A 0.5-mm field of an H&E-stained sentinel lymph node from a breast-cancer patient (whole-slide image), shown at about 10×.
Image:
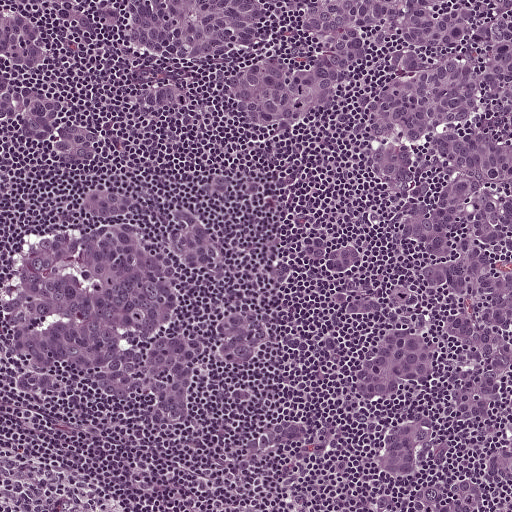
Question:
Where is the metastatic tumour in this field? Give each region's outline as (x, y) pixel points.
Answer:
The outlined metastatic tumour's edge, as a closed clockwise path of 36 points: (0, 0), (511, 0), (511, 511), (373, 510), (389, 421), (363, 402), (310, 461), (242, 458), (356, 383), (376, 338), (317, 286), (272, 303), (260, 367), (197, 370), (163, 440), (7, 382), (0, 279), (84, 188), (150, 180), (249, 272), (380, 216), (322, 121), (263, 191), (200, 205), (249, 122), (206, 71), (190, 118), (144, 114), (131, 36), (52, 41), (44, 87), (114, 154), (49, 167), (0, 130), (0, 84), (35, 75).
Tumour covers about 65% of the frame.